Question: 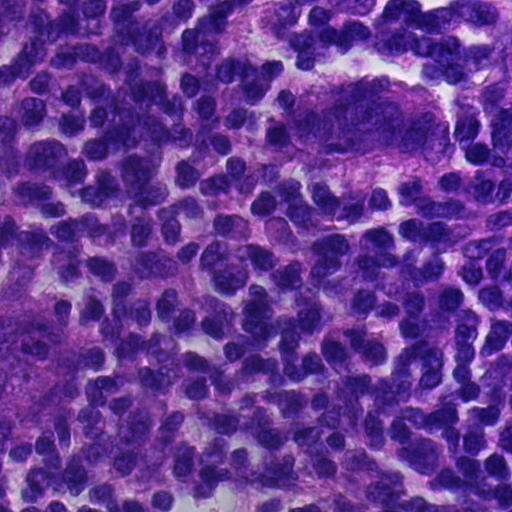
H&E-stained section of a sentinel lymph node (breast cancer), from a whole-slide image, viewed at about 40×: the field is about 0.12 mm across.
About how much of this crop is taken up by metastatic carcinoma?

Choices:
 (A) none: no tumour is outlined
 (B) about 10% to 20%
 (C) about 25% to 45%
 (D) about 50% or more
 (E) about 5% or less

Answer: (B) about 10% to 20%
About 10% of the field is tumour.
Outlines of two tumour regions, largest first (closed clockwise paths, crop pixels): region 1: (318, 62), (425, 76), (469, 145), (432, 173), (311, 159), (259, 98); region 2: (0, 296), (64, 309), (87, 336), (64, 429), (7, 476), (0, 473).